Image:
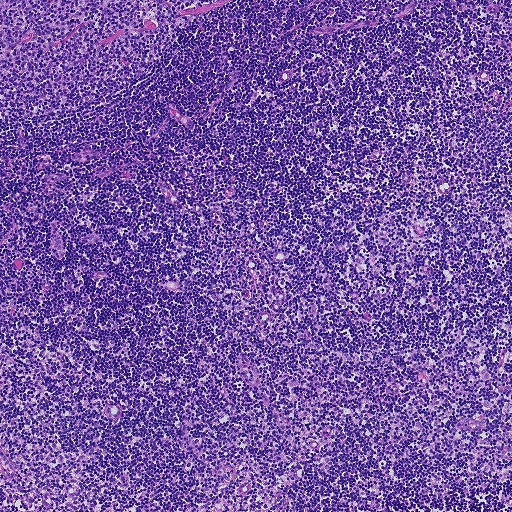
Lymph node section stained with H&E, from a whole-slide image of a breast-cancer sentinel node. Magnification about 5×, about 0.93 mm across the frame.
Question:
Is any metastatic breast cancer visible in this crop?
Answer:
No. No metastatic tumour is outlined in this field.